Image:
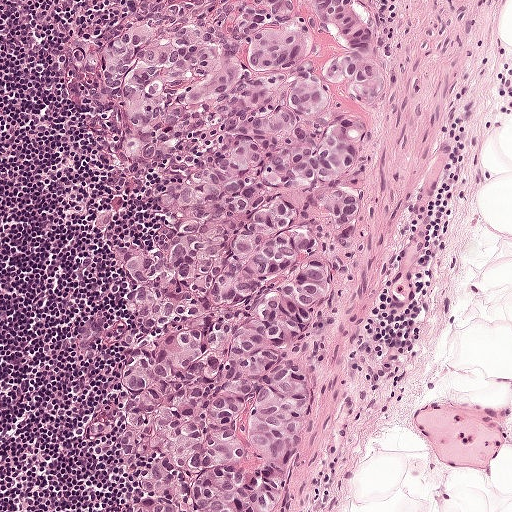
A 0.5-mm field of an H&E-stained sentinel lymph node from a breast-cancer patient (whole-slide image), shown at about 10×.
Question:
Is any metastatic breast cancer visible in this crop?
Answer:
Yes.
The outlined metastatic tumour's edge, as a closed clockwise path of 24 points: (154, 0), (376, 0), (392, 65), (369, 175), (327, 356), (258, 511), (116, 511), (127, 466), (88, 426), (122, 389), (116, 372), (134, 300), (126, 263), (148, 240), (162, 193), (206, 168), (228, 133), (213, 112), (158, 160), (130, 158), (120, 113), (93, 99), (64, 48), (120, 29).
About 40% of the image area is annotated as tumour.